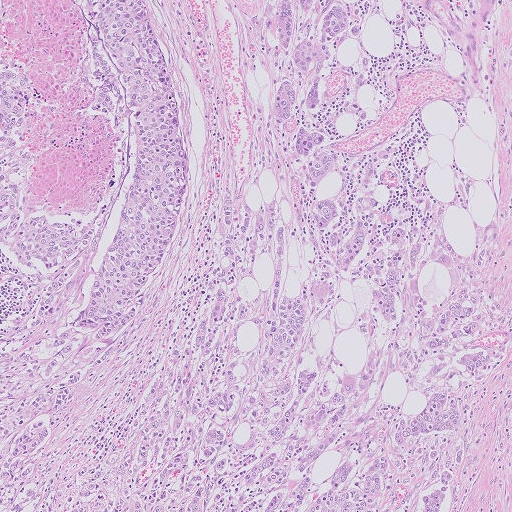
This is a crop of a whole-slide image: an H&E-stained breast-cancer sentinel lymph node section at roughly 5× magnification (the crop spans about 1.0 mm).
One metastatic tumour region; its boundary, reduced to 24 corners and listed clockwise: (0, 0), (147, 0), (193, 152), (172, 253), (131, 335), (52, 425), (67, 467), (98, 454), (205, 273), (212, 190), (250, 201), (283, 182), (290, 154), (251, 19), (276, 0), (343, 0), (363, 18), (371, 117), (343, 150), (398, 141), (510, 345), (469, 395), (443, 511), (0, 511).
About 75% of this field is tumour.